Question: 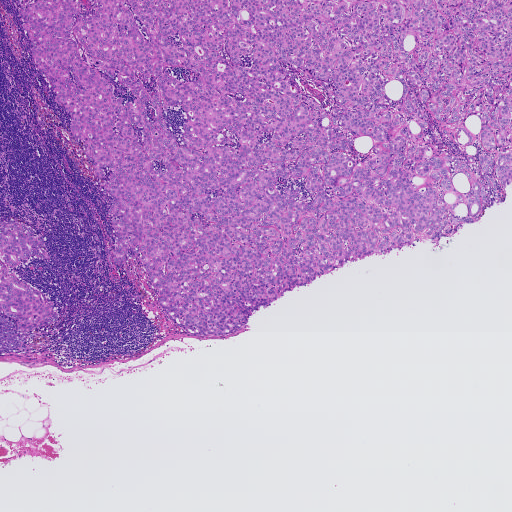
About what magnification does this crop show?

Choices:
 (A) about 5×
 (B) about 20×
 (C) about 2.5×
 (D) about 40×
 (E) about 10×

Answer: (C) about 2.5×
Lymph node section stained with H&E, from a whole-slide image of a breast-cancer sentinel node. Magnification about 2.5×, about 1.9 mm across the frame.
Outlines of two tumour regions, largest first (closed clockwise paths, crop pixels): region 1: (511, 0), (511, 182), (501, 203), (462, 229), (448, 225), (447, 236), (348, 261), (259, 307), (233, 334), (184, 334), (160, 309), (139, 256), (114, 263), (112, 196), (34, 66), (21, 1); region 2: (0, 221), (20, 221), (39, 233), (48, 255), (47, 259), (38, 257), (18, 268), (9, 268), (26, 283), (50, 298), (56, 311), (57, 320), (28, 335), (27, 345), (21, 352), (0, 356).
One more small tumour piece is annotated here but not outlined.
Tumour covers about 50% of the frame.